Image:
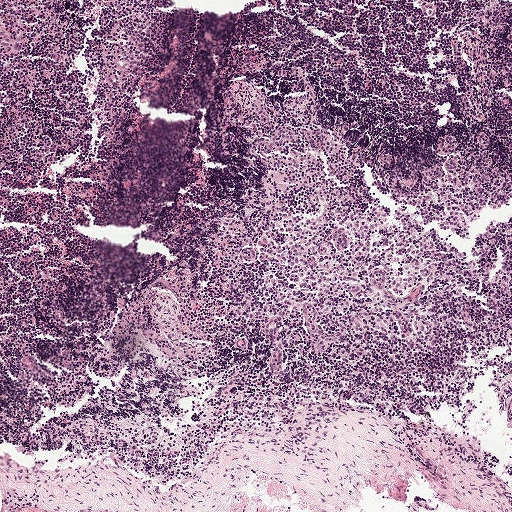
A 1-mm field of an H&E-stained sentinel lymph node from a breast-cancer patient (whole-slide image), shown at about 5×.
Question:
Does this lymph node field contain metastatic tumour?
Answer:
No: no metastatic tumour is outlined anywhere in this field.